H&E-stained section of a sentinel lymph node (breast cancer), from a whole-slide image, viewed at about 10×: the field is about 0.46 mm across.
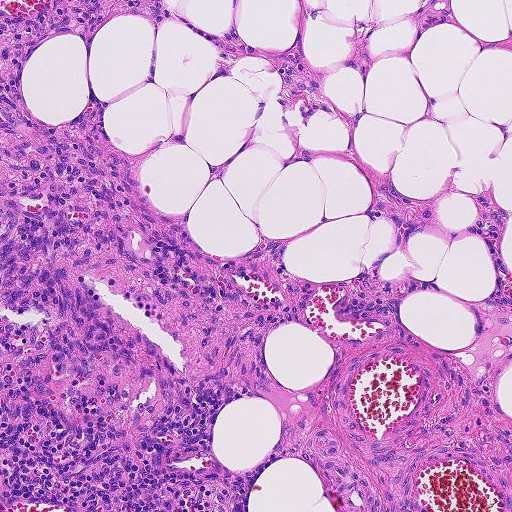
Question: Does this lymph node field contain metastatic tumour?
Answer: No, this field holds no outlined metastasis.